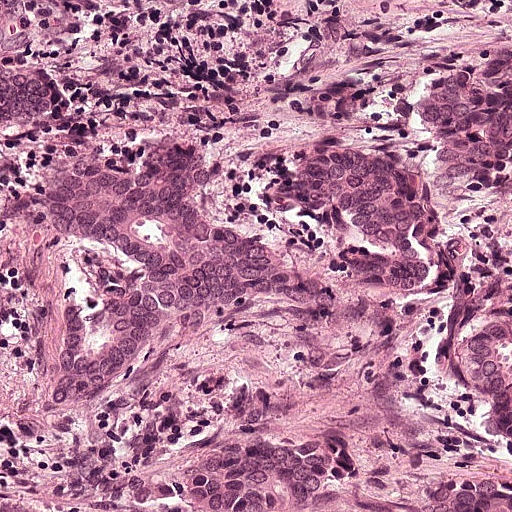
This is a crop of a whole-slide image: an H&E-stained breast-cancer sentinel lymph node section at roughly 20× magnification (the crop spans about 0.25 mm).
Question: Show where the tumour is in this image.
Answer: Seven metastatic tumour regions, each outlined as a closed clockwise path in crop pixels (x, y), largest first: region 1: (147, 141), (197, 155), (198, 214), (318, 280), (331, 296), (331, 311), (322, 324), (282, 314), (216, 326), (178, 319), (125, 392), (80, 420), (52, 421), (38, 413), (55, 346), (39, 192), (48, 178); region 2: (317, 144), (318, 158), (336, 148), (359, 145), (402, 160), (442, 245), (442, 278), (430, 300), (362, 284), (330, 267), (314, 231), (281, 196), (296, 153); region 3: (511, 53), (511, 190), (478, 194), (456, 202), (442, 202), (419, 168), (422, 126), (416, 114), (418, 89), (468, 56); region 4: (247, 435), (255, 449), (288, 438), (336, 446), (342, 462), (342, 501), (336, 511), (168, 511), (169, 496), (186, 464); region 5: (0, 0), (46, 0), (56, 22), (56, 51), (45, 74), (67, 85), (76, 107), (76, 116), (46, 134), (2, 147); region 6: (510, 344), (511, 511), (440, 511), (448, 494), (458, 486), (488, 442), (488, 414), (476, 389), (474, 362), (498, 347); region 7: (0, 491), (20, 498), (30, 500), (54, 500), (59, 504), (61, 504), (68, 506), (68, 508), (72, 508), (76, 511), (0, 511).
Tumour covers about 40% of the frame.